Image:
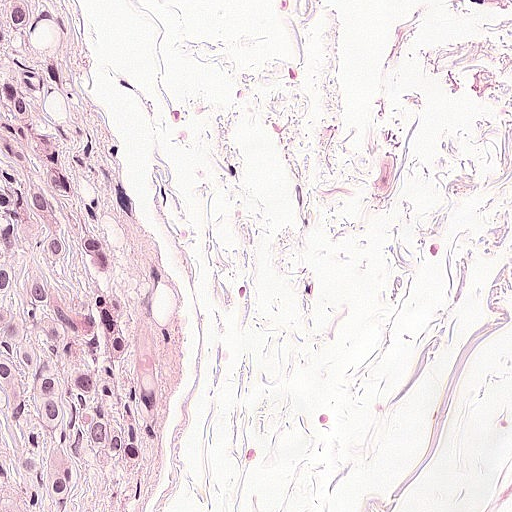
Lymph node section stained with H&E, from a whole-slide image of a breast-cancer sentinel node. Magnification about 20×, about 0.25 mm across the frame.
Question:
Where is the metastatic tumour in this field? Give each region's outline as (x, y) pixel points.
Answer:
The outlined metastatic tumour's edge, as a closed clockwise path of 13 points: (0, 0), (30, 0), (32, 35), (64, 60), (90, 102), (110, 262), (127, 327), (157, 382), (152, 436), (128, 477), (69, 474), (64, 511), (0, 511).
Tumour covers about 20% of the frame.

Image:
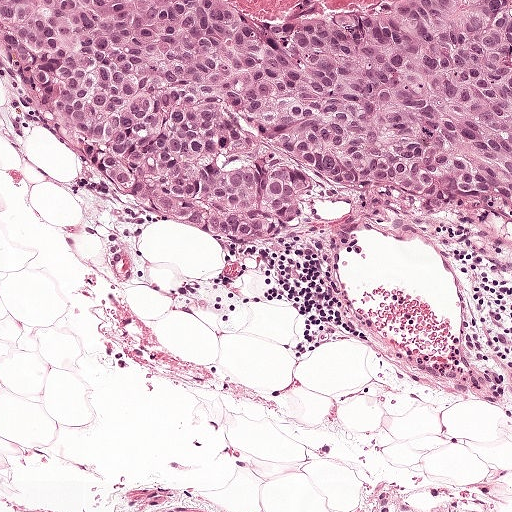
H&E-stained section of a sentinel lymph node (breast cancer), from a whole-slide image, viewed at about 10×: the field is about 0.5 mm across.
Question:
Where is the metastatic tumour in this field? Give each region's outline as (x, y) pixel points.
Answer:
One metastatic tumour region; its boundary, reduced to 10 corners and listed clockwise: (0, 0), (511, 0), (511, 257), (465, 227), (412, 215), (336, 215), (249, 252), (221, 252), (91, 193), (0, 81).
About 40% of the image area is annotated as tumour.

Image:
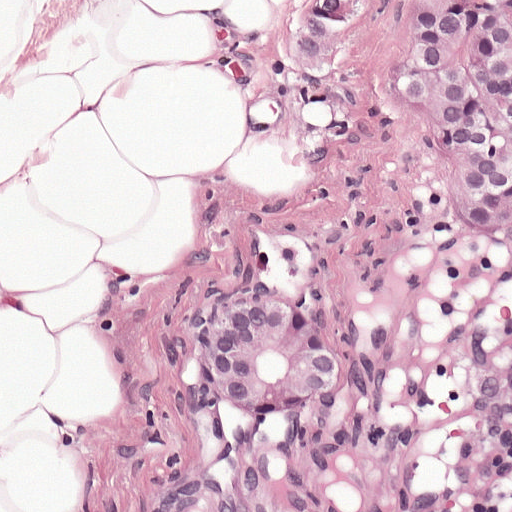
H&E-stained section of a sentinel lymph node (breast cancer), from a whole-slide image, viewed at about 20×: the field is about 0.25 mm across.
Question:
Where is the metastatic tumour in this field? Give each region's outline as (x, y) pixel points.
Answer:
Boundaries of three metastatic tumour regions, simplified and listed clockwise, largest first: region 1: (400, 0), (511, 0), (511, 262), (491, 252), (396, 141), (378, 78); region 2: (246, 280), (280, 288), (328, 324), (338, 381), (299, 422), (238, 412), (196, 371), (198, 314); region 3: (303, 0), (343, 0), (352, 13), (332, 54), (288, 69), (278, 26).
Tumour covers about 15% of the frame.

Image:
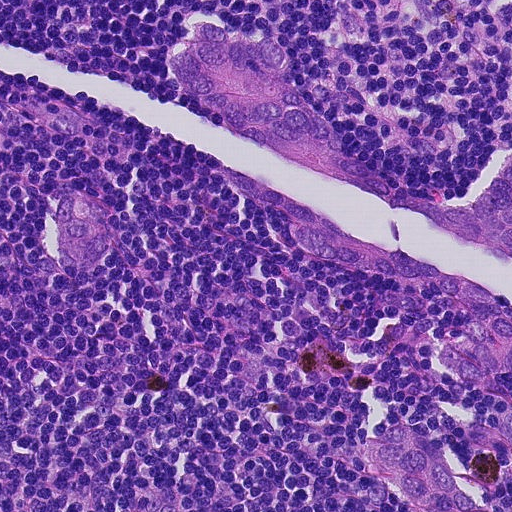
Lymph node section stained with H&E, from a whole-slide image of a breast-cancer sentinel node. Magnification about 20×, about 0.23 mm across the frame.
Question:
Where is the metastatic tumour in this field? Give each region's outline as (x, y) pixel points.
Answer:
Boundaries of three metastatic tumour regions, simplified and listed clockwise, largest first: region 1: (205, 16), (260, 26), (286, 54), (296, 91), (353, 148), (382, 173), (454, 205), (510, 150), (511, 375), (482, 388), (449, 378), (430, 357), (446, 336), (467, 339), (472, 316), (418, 285), (305, 254), (286, 218), (250, 203), (224, 173), (221, 120), (177, 88), (170, 50), (184, 22); region 2: (406, 422), (434, 449), (484, 509), (511, 503), (511, 511), (415, 511), (384, 480), (348, 465), (333, 452); region 3: (502, 410), (511, 412), (511, 441), (509, 436), (498, 424).
The annotated tumour makes up about 20% of the crop.